Question: 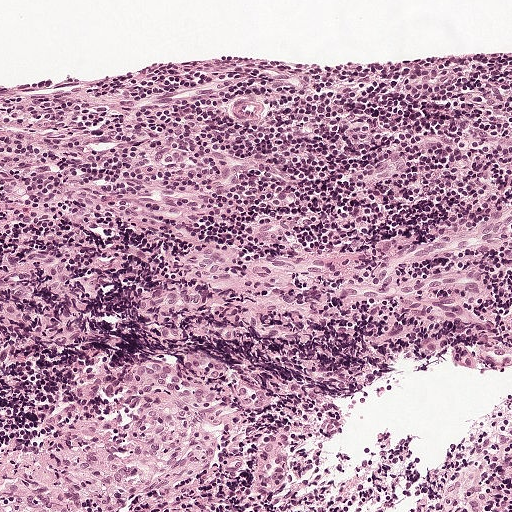
Which magnification is this H&E lymph node field most likely shown at?

Choices:
 (A) about 10×
 (B) about 20×
 (C) about 2.5×
 (D) about 5×
 (E) about 40×

Answer: (A) about 10×
This is a crop of a whole-slide image: an H&E-stained breast-cancer sentinel lymph node section at roughly 10× magnification (the crop spans about 0.5 mm).